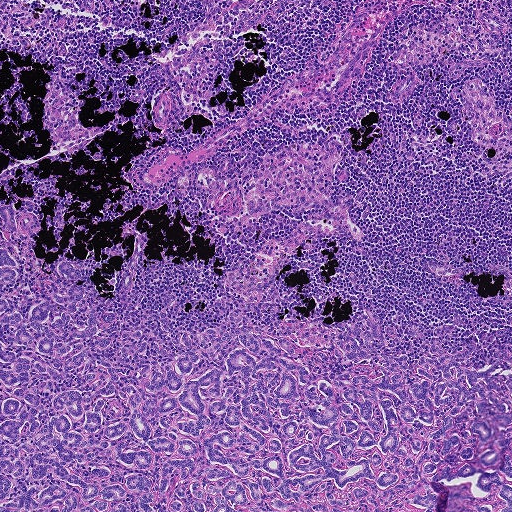
Lymph node section stained with H&E, from a whole-slide image of a breast-cancer sentinel node. Magnification about 5×, about 0.93 mm across the frame.
Outlines of two tumour regions, largest first (closed clockwise paths, crop pixels): region 1: (140, 236), (147, 241), (127, 299), (97, 334), (111, 358), (130, 325), (150, 357), (244, 302), (327, 353), (318, 377), (374, 318), (414, 370), (446, 324), (510, 375), (511, 511), (447, 511), (481, 473), (431, 482), (435, 511), (0, 511), (0, 296), (25, 317), (81, 262), (113, 298); region 2: (0, 247), (8, 250), (18, 263), (20, 271), (20, 276), (17, 279), (0, 288).
The annotated tumour makes up about 35% of the crop.